H&E-stained section of a sentinel lymph node (breast cancer), from a whole-slide image, viewed at about 20×: the field is about 0.23 mm across.
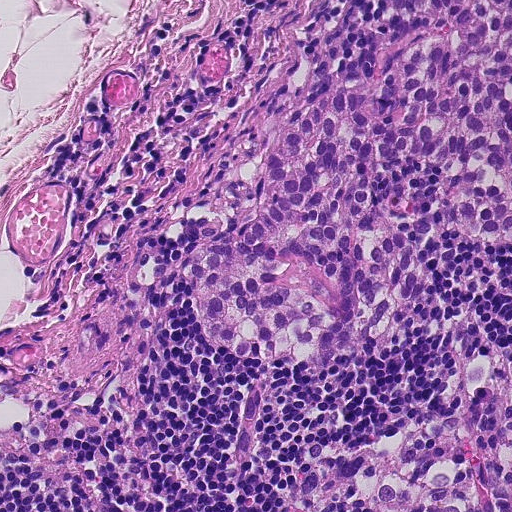
Question: Is there metastatic carcinoma in this field?
Answer: Yes.
Tumour region outline (a closed clockwise path, crop pixels): (390, 0), (511, 0), (511, 243), (455, 230), (425, 239), (416, 256), (431, 286), (399, 342), (322, 370), (212, 347), (186, 270), (202, 224), (244, 230), (284, 126), (318, 94), (365, 91), (434, 27).
Tumour covers about 25% of the frame.